This is a crop of a whole-slide image: an H&E-stained breast-cancer sentinel lymph node section at roughly 20× magnification (the crop spans about 0.25 mm).
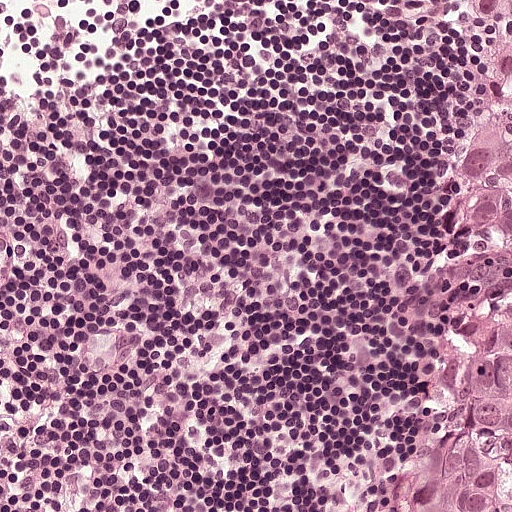
This field holds annotated metastatic tumour.
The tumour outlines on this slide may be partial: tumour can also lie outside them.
Tumour region outline (a closed clockwise path, crop pixels): (511, 0), (511, 511), (397, 511), (423, 428), (418, 391), (398, 360), (404, 326), (500, 247), (460, 197), (445, 161), (451, 110), (472, 68), (462, 24), (472, 4).
About 15% of the image area is annotated as tumour.